Lymph node section stained with H&E, from a whole-slide image of a breast-cancer sentinel node. Magnification about 10×, about 0.5 mm across the frame.
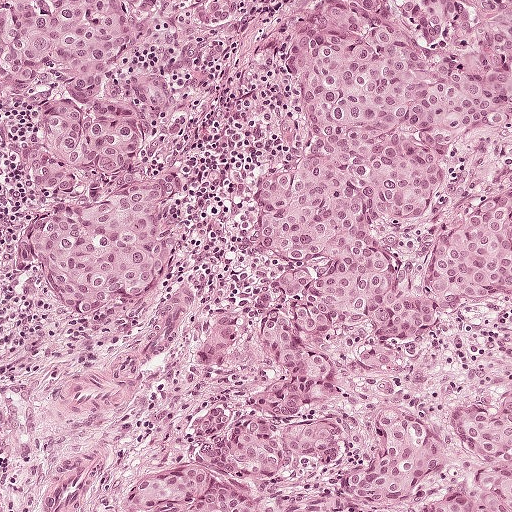
This field holds annotated metastatic tumour.
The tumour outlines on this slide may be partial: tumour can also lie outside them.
Outlines of three tumour regions, largest first (closed clockwise paths, crop pixels): region 1: (310, 0), (482, 0), (511, 10), (511, 121), (468, 139), (412, 229), (421, 238), (461, 196), (511, 186), (511, 298), (435, 320), (382, 358), (350, 360), (324, 419), (282, 416), (252, 392), (256, 319), (270, 288), (254, 180), (290, 131), (282, 60); region 2: (0, 0), (157, 0), (138, 47), (145, 72), (168, 92), (166, 116), (150, 128), (175, 208), (175, 253), (166, 277), (100, 318), (71, 318), (42, 298), (24, 261), (32, 208), (24, 205), (18, 166), (42, 114), (14, 100), (3, 105); region 3: (174, 462), (209, 467), (242, 477), (256, 486), (271, 502), (274, 511), (105, 511), (146, 476).
About 50% of the image area is annotated as tumour.